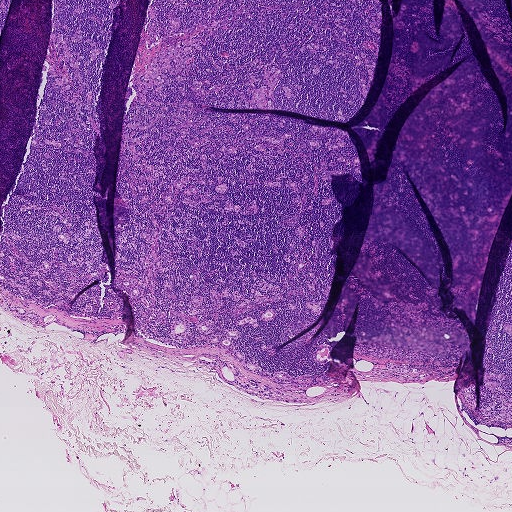
Lymph node section stained with H&E, from a whole-slide image of a breast-cancer sentinel node. Magnification about 2.5×, about 1.9 mm across the frame.
This field holds annotated metastatic tumour.
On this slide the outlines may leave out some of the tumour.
Boundaries of four metastatic tumour regions, simplified and listed clockwise, largest first: region 1: (380, 0), (347, 120), (215, 108), (360, 154), (335, 246), (305, 230), (323, 312), (314, 323), (304, 331), (276, 347), (277, 349), (318, 323), (322, 318), (353, 369), (356, 338), (463, 357), (454, 392), (511, 322), (511, 424), (471, 414), (453, 393), (452, 372), (404, 381), (317, 364), (328, 344), (313, 339), (311, 335), (318, 326), (279, 350), (274, 350), (275, 346), (320, 315), (299, 296), (234, 342), (333, 380), (291, 395), (136, 331), (114, 185), (146, 13); region 2: (59, 210), (69, 219), (76, 233), (88, 227), (92, 228), (103, 243), (107, 280), (99, 284), (97, 308), (83, 313), (74, 301), (60, 295), (45, 295), (33, 286), (28, 295), (15, 300), (43, 315), (46, 319), (43, 323), (18, 318), (0, 308), (0, 231), (9, 228), (18, 232), (25, 251), (34, 262), (42, 258), (52, 260), (51, 245), (59, 245), (52, 231), (55, 221), (45, 214), (49, 211); region 3: (52, 0), (116, 0), (107, 50), (80, 70), (93, 97), (91, 114), (81, 112), (88, 131), (81, 148), (64, 143), (47, 158), (44, 143), (34, 148), (29, 142), (34, 122), (46, 118), (40, 104), (48, 105), (51, 124), (43, 134), (50, 139), (66, 134), (75, 113), (47, 75); region 4: (0, 0), (12, 0), (7, 18), (0, 34).
The annotated tumour makes up about 35% of the crop.